Image:
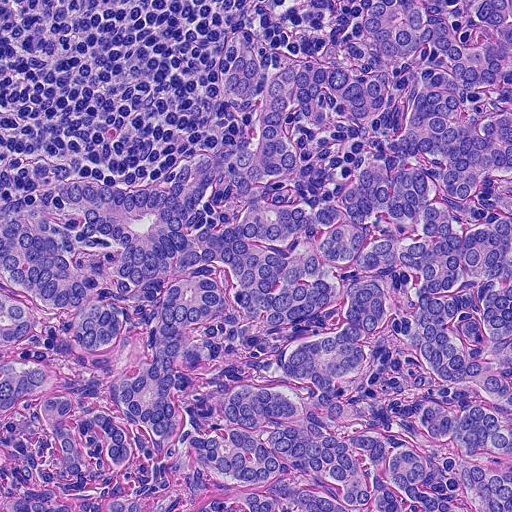
A 0.23-mm field of an H&E-stained sentinel lymph node from a breast-cancer patient (whole-slide image), shown at about 20×.
Question:
Does this lymph node field contain metastatic tumour?
Answer:
Yes.
Tumour region outline (a closed clockwise path, crop pixels): (356, 0), (437, 0), (459, 39), (477, 0), (511, 0), (511, 511), (0, 511), (0, 200), (72, 179), (154, 187), (233, 139), (244, 114), (222, 66), (227, 40), (248, 22), (294, 52), (344, 35).
Tumour covers about 80% of the frame.